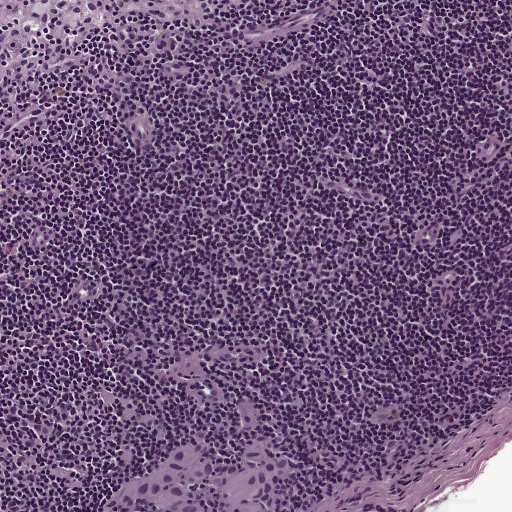
H&E-stained section of a sentinel lymph node (breast cancer), from a whole-slide image, viewed at about 10×: the field is about 0.5 mm across.
The outlined metastatic tumour's edge, as a closed clockwise path of 13 points: (248, 396), (265, 411), (269, 440), (299, 470), (277, 511), (89, 511), (94, 500), (182, 438), (199, 439), (209, 454), (224, 462), (243, 442), (234, 401).
Tumour covers about 5% of the frame.